Image:
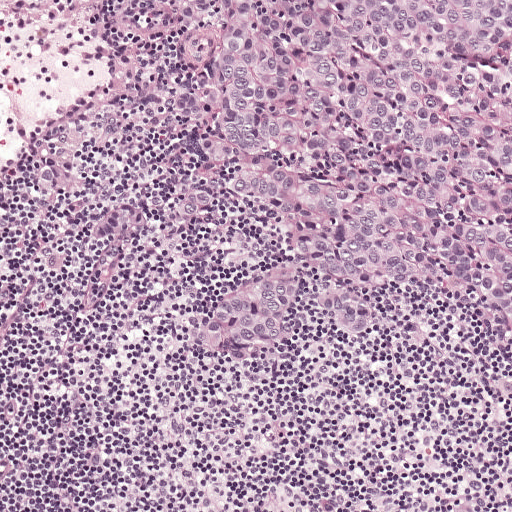
This is a crop of a whole-slide image: an H&E-stained breast-cancer sentinel lymph node section at roughly 10× magnification (the crop spans about 0.5 mm).
Question:
Which parts of this field are metastatic tumour? Answer with the outline of each region, in pixels.
Answer:
Outlines of three tumour regions, largest first (closed clockwise paths, crop pixels): region 1: (144, 0), (511, 0), (511, 335), (404, 281), (352, 351), (303, 263), (306, 333), (265, 370), (218, 366), (194, 350), (208, 301), (288, 234), (219, 181), (194, 221), (146, 210), (60, 276), (36, 264), (179, 170), (179, 124), (156, 126), (50, 210), (28, 199), (42, 158), (198, 84); region 2: (471, 488), (495, 511), (431, 511), (430, 508), (448, 494); region 3: (511, 404), (511, 444), (503, 439), (504, 409).
About 45% of the image area is annotated as tumour.

Image:
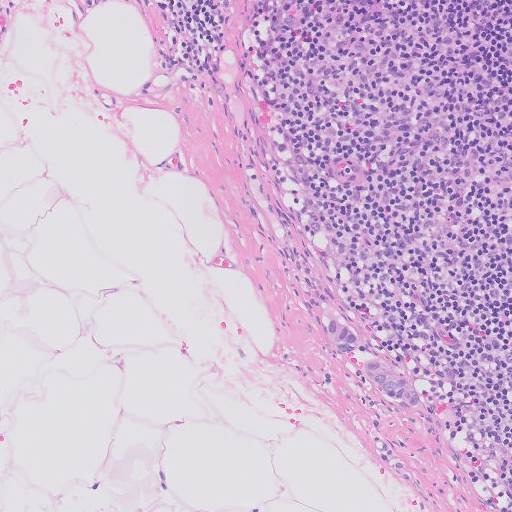
This is a crop of a whole-slide image: an H&E-stained breast-cancer sentinel lymph node section at roughly 10× magnification (the crop spans about 0.51 mm).
Question:
Which parts of this field are metastatic tumour? Answer with the outline of each region, in pixels.
Answer:
Outlines of two tumour regions, largest first (closed clockwise paths, crop pixels): region 1: (377, 358), (385, 364), (416, 393), (419, 400), (417, 407), (411, 411), (404, 411), (386, 398), (378, 386), (360, 372), (358, 365), (362, 359); region 2: (333, 316), (354, 331), (358, 337), (358, 344), (356, 350), (342, 354), (332, 345), (323, 324), (326, 317).
Tumour covers under 5% of the frame.

Image:
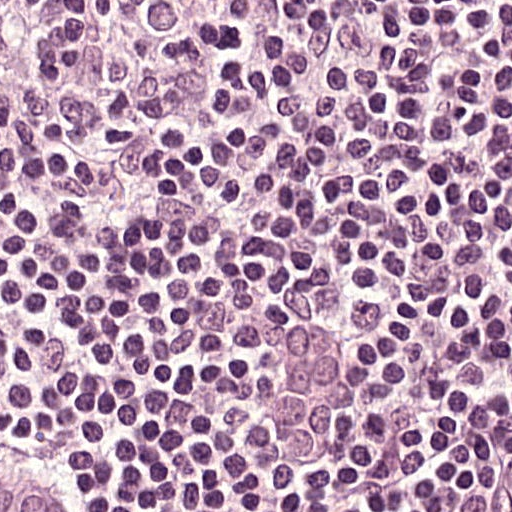
H&E-stained section of a sentinel lymph node (breast cancer), from a whole-slide image, viewed at about 40×: the field is about 0.12 mm across.
Question:
Which parts of this field are metastatic tumour? Answer with the outline of each region, in pixels.
Answer:
Outlines of three tumour regions, largest first (closed clockwise paths, crop pixels): region 1: (304, 313), (345, 331), (351, 338), (346, 398), (338, 411), (333, 450), (326, 462), (308, 462), (290, 456), (283, 449), (284, 429), (268, 418), (268, 395), (285, 372), (285, 327); region 2: (0, 453), (62, 493), (62, 500), (65, 500), (65, 511), (0, 511); region 3: (511, 454), (511, 511), (483, 511), (484, 494), (490, 479), (503, 461), (507, 460).
About 5% of the image area is annotated as tumour.

Image:
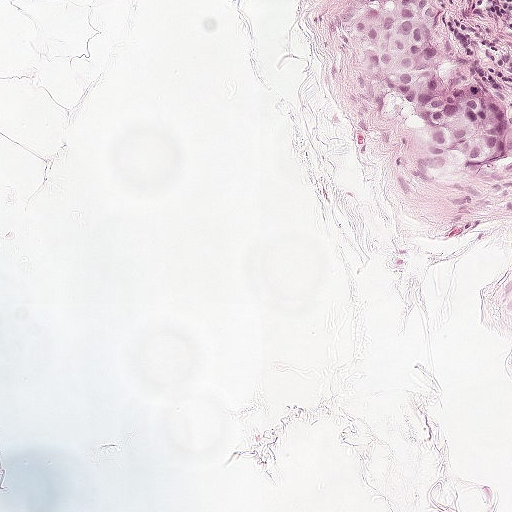
A 0.5-mm field of an H&E-stained sentinel lymph node from a breast-cancer patient (whole-slide image), shown at about 10×.
Question:
Which parts of this field are metastatic tumour? Answer with the outline of each region, in pixels.
Answer:
Metastatic tumour outline, simplified to 10 points and listed clockwise in crop pixels (x, y): (448, 0), (492, 82), (511, 102), (511, 179), (394, 128), (394, 123), (374, 110), (367, 97), (365, 57), (348, 2).
Tumour covers about 5% of the frame.